Lymph node section stained with H&E, from a whole-slide image of a breast-cancer sentinel node. Magnification about 20×, about 0.23 mm across the frame.
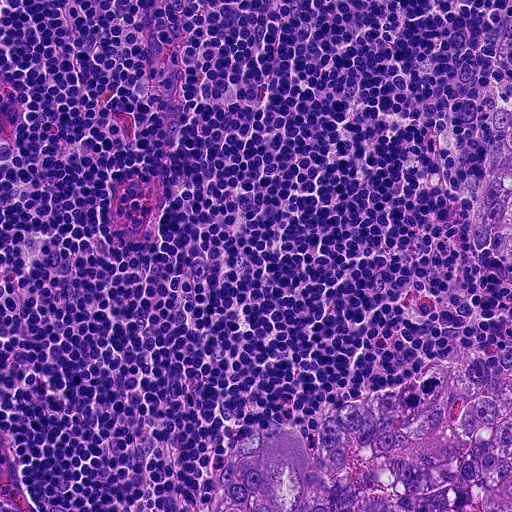
Question: Is any metastatic breast cancer visible in this crop?
Answer: Yes.
Two metastatic tumour regions, each outlined as a closed clockwise path in crop pixels (x, y), largest first: region 1: (510, 342), (511, 511), (211, 511), (210, 492), (240, 442), (296, 427), (308, 440), (320, 414), (346, 399), (402, 384), (425, 364); region 2: (508, 0), (511, 0), (511, 268), (498, 264), (477, 243), (473, 214), (481, 186), (489, 128), (492, 40).
Tumour covers about 15% of the frame.